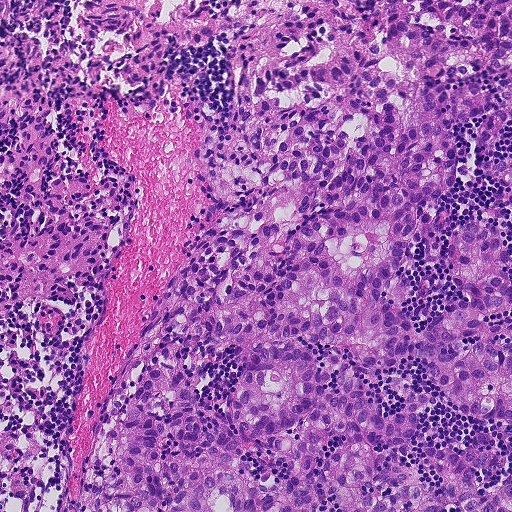
H&E-stained section of a sentinel lymph node (breast cancer), from a whole-slide image, viewed at about 10×: the field is about 0.46 mm across.
This field holds annotated metastatic tumour.
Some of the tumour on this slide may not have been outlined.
The outlined metastatic tumour's edge, as a closed clockwise path of 13 points: (75, 0), (511, 0), (511, 511), (71, 511), (124, 359), (205, 194), (196, 146), (222, 104), (230, 53), (170, 33), (167, 85), (144, 104), (77, 62).
The annotated tumour makes up about 70% of the crop.